Question: 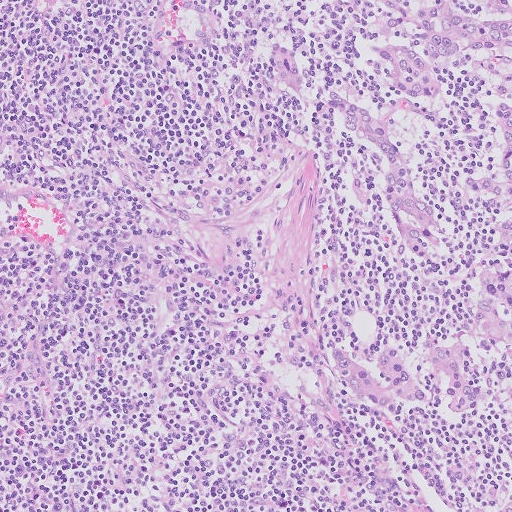
A 0.51-mm field of an H&E-stained sentinel lymph node from a breast-cancer patient (whole-slide image), shown at about 10×.
Roughly what share of this field is metastatic tumour?

Choices:
 (A) none: no tumour is outlined
 (B) about 5% or less
 (C) about 25% to 45%
 (D) about 50% or more
 (E) about 10% to 20%

Answer: (C) about 25% to 45%
About 25% of the field is tumour.
One metastatic tumour region; its boundary, reduced to 13 corners and listed clockwise: (323, 0), (511, 0), (511, 498), (457, 436), (384, 428), (326, 385), (350, 348), (429, 328), (440, 306), (436, 278), (378, 236), (356, 166), (317, 131).